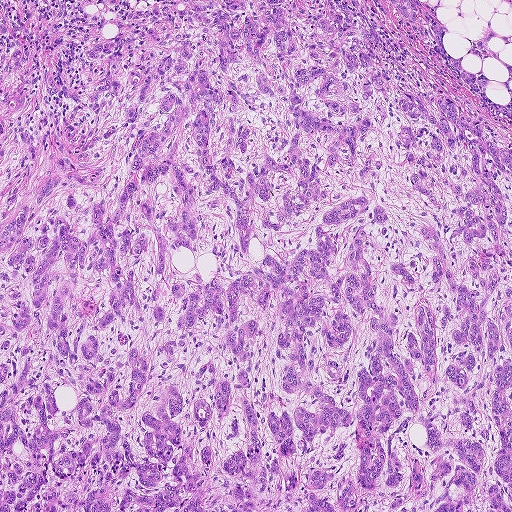
A 0.93-mm field of an H&E-stained sentinel lymph node from a breast-cancer patient (whole-slide image), shown at about 5×.
Question: Does this lymph node field contain metastatic tumour?
Answer: Yes.
Two metastatic tumour regions, each outlined as a closed clockwise path in crop pixels (x, y), largest first: region 1: (0, 0), (332, 0), (381, 36), (393, 96), (442, 93), (465, 122), (483, 117), (486, 139), (511, 142), (511, 511), (0, 511); region 2: (388, 0), (416, 0), (418, 14), (418, 24), (409, 24), (402, 20).
Tumour covers about 95% of the frame.